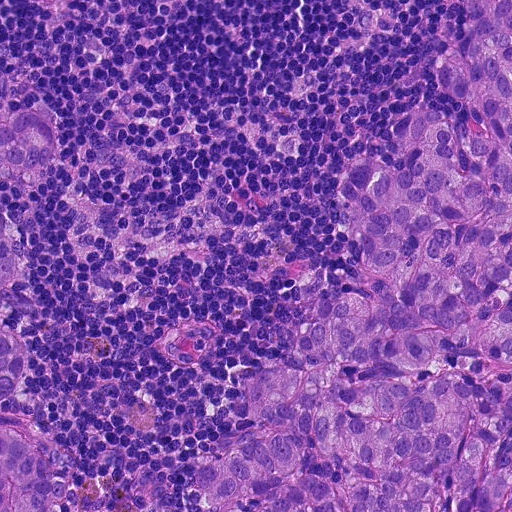
H&E-stained section of a sentinel lymph node (breast cancer), from a whole-slide image, viewed at about 20×: the field is about 0.23 mm across.
Question: Is any metastatic breast cancer visible in this crop?
Answer: Yes.
Outlines of three tumour regions, largest first (closed clockwise paths, crop pixels): region 1: (450, 0), (511, 0), (511, 511), (205, 511), (189, 491), (193, 462), (242, 425), (244, 385), (278, 362), (320, 291), (352, 267), (332, 186), (352, 152), (392, 154), (387, 114), (426, 104); region 2: (0, 211), (14, 227), (44, 300), (36, 316), (8, 313), (1, 326), (32, 348), (32, 386), (40, 416), (70, 440), (68, 480), (60, 511), (0, 511); region 3: (20, 87), (38, 89), (55, 112), (61, 160), (36, 189), (0, 187), (0, 90).
About 45% of this field is tumour.